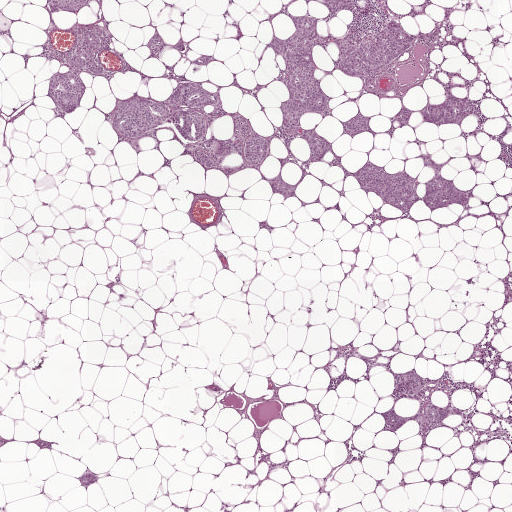
H&E-stained section of a sentinel lymph node (breast cancer), from a whole-slide image, viewed at about 2.5×: the field is about 2.0 mm across.
Outlines of the eight largest metastatic tumour regions, each a closed clockwise path in crop pixels (x, y), largest first: region 1: (189, 82), (218, 96), (218, 101), (204, 108), (182, 108), (203, 114), (207, 118), (205, 133), (197, 140), (181, 136), (177, 126), (170, 119), (135, 136), (119, 136), (112, 128), (114, 106), (134, 97), (160, 104), (169, 110), (174, 108), (174, 103), (171, 99), (172, 94), (179, 86); region 2: (309, 16), (317, 22), (316, 37), (311, 40), (313, 78), (327, 99), (326, 108), (302, 114), (298, 120), (300, 129), (285, 131), (280, 130), (284, 101), (296, 101), (288, 89), (292, 80), (285, 51), (276, 55), (268, 46), (274, 37), (283, 41), (295, 34), (291, 17); region 3: (424, 158), (430, 158), (439, 166), (442, 177), (466, 192), (468, 204), (435, 210), (422, 200), (409, 211), (392, 207), (374, 193), (362, 190), (356, 174), (369, 163), (382, 168), (384, 174), (402, 171), (417, 179), (418, 196), (423, 197), (436, 171); region 4: (393, 21), (398, 24), (402, 30), (413, 38), (410, 46), (388, 66), (378, 70), (368, 78), (361, 78), (345, 74), (339, 66), (340, 43), (349, 41), (352, 43), (354, 49), (360, 50), (365, 45), (374, 43), (376, 37), (390, 22); region 5: (415, 370), (422, 379), (434, 381), (449, 392), (443, 394), (439, 391), (433, 391), (432, 403), (444, 408), (456, 404), (461, 407), (462, 413), (450, 414), (441, 421), (439, 427), (428, 432), (422, 431), (417, 421), (417, 415), (421, 411), (423, 405), (420, 400), (414, 397), (403, 397), (394, 405), (394, 410), (398, 414), (404, 416), (406, 421), (396, 428), (394, 433), (384, 428), (385, 423), (382, 417), (391, 410), (394, 404), (401, 395), (394, 378); region 6: (448, 94), (459, 98), (465, 98), (472, 111), (472, 114), (461, 123), (436, 125), (425, 121), (418, 110), (425, 105), (440, 103); region 7: (62, 73), (74, 74), (85, 87), (83, 97), (73, 110), (68, 111), (58, 107), (52, 98), (50, 82), (53, 77); region 8: (90, 32), (100, 37), (100, 42), (94, 50), (93, 59), (103, 71), (100, 75), (86, 68), (70, 66), (70, 61), (74, 51), (82, 44), (82, 38).
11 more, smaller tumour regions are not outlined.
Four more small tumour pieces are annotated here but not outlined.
The annotated tumour makes up about 10% of the crop.